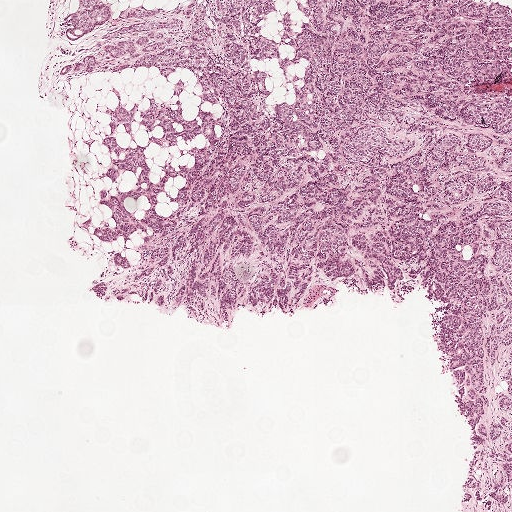
H&E-stained section of a sentinel lymph node (breast cancer), from a whole-slide image, viewed at about 2.5×: the field is about 2.0 mm across.
Question: Which parts of this field are metastatic tumour? Answer with the outline of each region, in pixels.
Answer: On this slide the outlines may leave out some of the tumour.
Metastatic tumour outline, simplified to 15 points and listed clockwise in crop pixels (x, y): (511, 0), (511, 511), (461, 511), (459, 422), (428, 299), (374, 297), (255, 332), (164, 318), (86, 284), (106, 119), (172, 85), (160, 72), (100, 87), (56, 76), (67, 1).
The annotated tumour makes up about 55% of the crop.